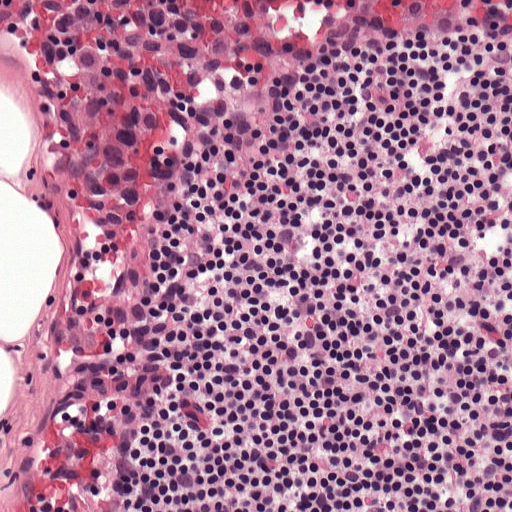
H&E-stained section of a sentinel lymph node (breast cancer), from a whole-slide image, viewed at about 20×: the field is about 0.25 mm across.